Question: 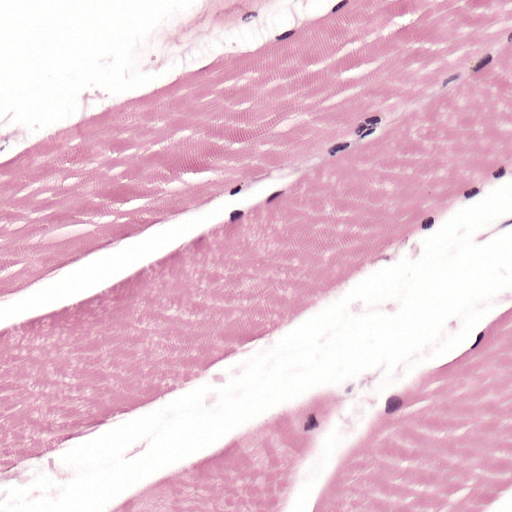
At roughly what magnification is this field shown?

Choices:
 (A) about 2.5×
 (B) about 10×
 (C) about 20×
 (D) about 5×
 (E) about 40×

Answer: (C) about 20×
A 0.25-mm field of an H&E-stained sentinel lymph node from a breast-cancer patient (whole-slide image), shown at about 20×.